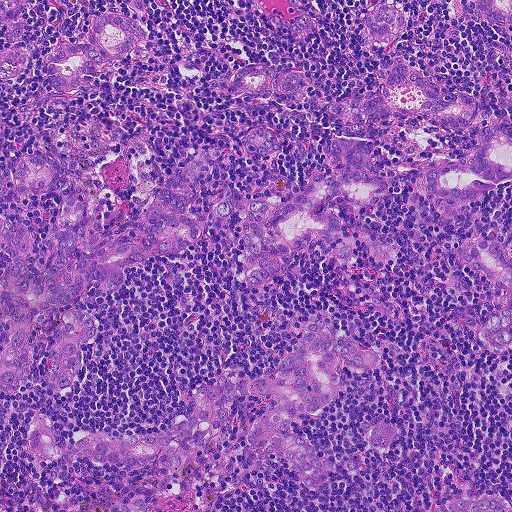
A 0.46-mm field of an H&E-stained sentinel lymph node from a breast-cancer patient (whole-slide image), shown at about 10×.
The eight largest tumour regions' boundaries, simplified and listed clockwise, largest first: region 1: (209, 145), (193, 180), (187, 216), (205, 223), (196, 239), (128, 270), (125, 288), (108, 294), (92, 284), (67, 308), (84, 311), (99, 324), (68, 392), (52, 381), (50, 308), (35, 320), (25, 376), (0, 399), (0, 351), (8, 322), (0, 331), (0, 274), (6, 256), (0, 254), (0, 217), (32, 231), (38, 248), (62, 191), (28, 196), (13, 184), (10, 166), (22, 152), (40, 148), (58, 154), (85, 199), (81, 217), (106, 204), (104, 231), (138, 218), (172, 176); region 2: (323, 313), (382, 357), (373, 373), (338, 366), (336, 403), (292, 432), (326, 450), (333, 468), (308, 491), (243, 436), (276, 398), (239, 398), (180, 471), (30, 457), (28, 421), (44, 410), (57, 447), (92, 432), (147, 437), (181, 422), (198, 390), (230, 368), (277, 371); region 3: (330, 133), (366, 138), (374, 172), (388, 182), (383, 195), (369, 208), (351, 206), (333, 198), (326, 206), (340, 218), (358, 252), (345, 267), (323, 238), (306, 243), (266, 284), (249, 291), (240, 254), (245, 236), (244, 200), (304, 188), (316, 174), (335, 172), (327, 154); region 4: (401, 66), (430, 82), (440, 94), (455, 91), (471, 94), (481, 105), (474, 120), (461, 128), (446, 129), (434, 120), (446, 112), (399, 117), (368, 126), (352, 124), (322, 110), (326, 100), (372, 96), (383, 86), (387, 71); region 5: (498, 123), (511, 126), (511, 179), (481, 198), (436, 215), (429, 205), (427, 192), (426, 180), (432, 169), (454, 161), (476, 149), (486, 126); region 6: (108, 13), (124, 15), (139, 22), (151, 50), (139, 59), (108, 57), (80, 87), (66, 91), (50, 86), (44, 72), (43, 57), (73, 46), (89, 46), (86, 31), (93, 18); region 7: (497, 229), (511, 259), (511, 342), (504, 347), (492, 348), (481, 342), (478, 330), (486, 321), (506, 308), (510, 292), (488, 279), (461, 255), (465, 244); region 8: (0, 0), (27, 0), (21, 16), (26, 30), (24, 45), (29, 59), (22, 74), (8, 78), (0, 74), (0, 49), (6, 36), (6, 21), (0, 21).
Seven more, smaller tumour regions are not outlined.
About 30% of the image area is annotated as tumour.